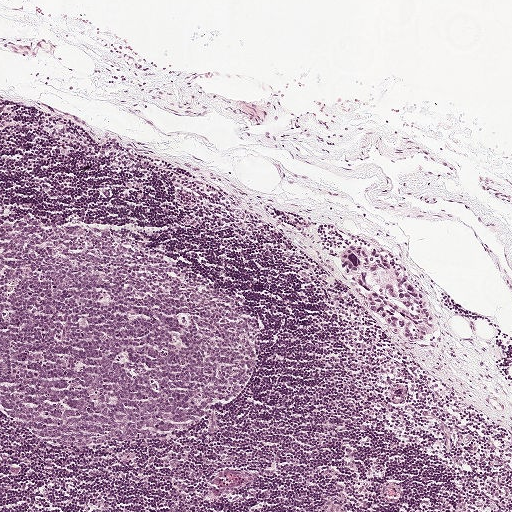
H&E-stained section of a sentinel lymph node (breast cancer), from a whole-slide image, viewed at about 5×: the field is about 1 mm across.
The outlined metastatic tumour's edge, as a closed clockwise path of 17 points: (349, 244), (356, 245), (388, 257), (406, 273), (415, 288), (425, 294), (435, 325), (432, 341), (425, 345), (416, 345), (403, 340), (388, 328), (374, 313), (364, 292), (353, 284), (340, 259), (340, 254).
Under 5% of this field is tumour.